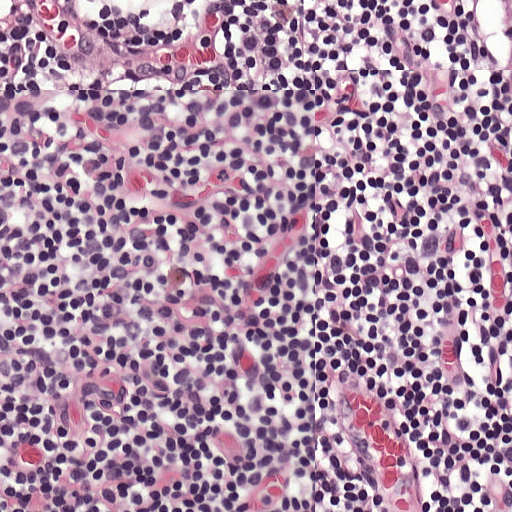
H&E-stained section of a sentinel lymph node (breast cancer), from a whole-slide image, viewed at about 20×: the field is about 0.25 mm across.